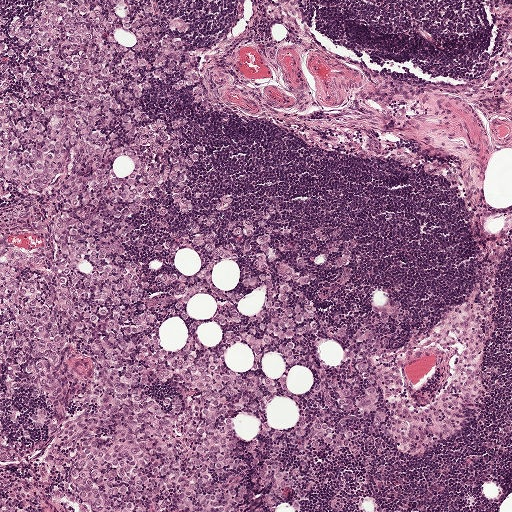
This is a crop of a whole-slide image: an H&E-stained breast-cancer sentinel lymph node section at roughly 5× magnification (the crop spans about 1 mm).
This field holds annotated metastatic tumour.
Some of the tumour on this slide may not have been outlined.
The outlined metastatic tumour's edge, as a closed clockwise path of 22 points: (39, 0), (142, 0), (184, 23), (195, 73), (185, 90), (153, 87), (151, 103), (180, 130), (200, 201), (265, 234), (318, 311), (379, 349), (377, 427), (324, 481), (271, 511), (270, 452), (253, 437), (257, 419), (238, 413), (246, 511), (0, 511), (0, 16).
The outline encloses 15 non-tumour holes totalling about 5% of the region's area.
The annotated tumour makes up about 50% of the crop.